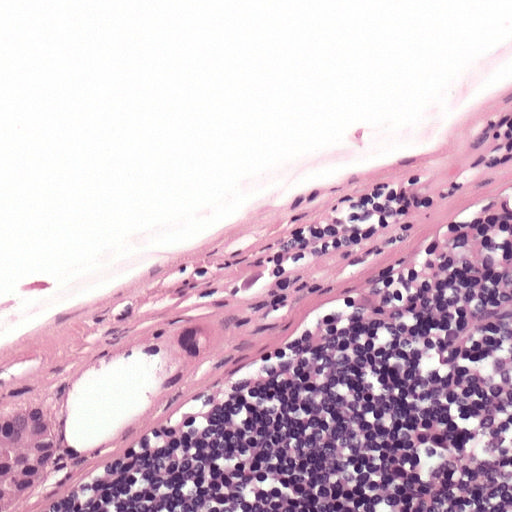
This is a crop of a whole-slide image: an H&E-stained breast-cancer sentinel lymph node section at roughly 20× magnification (the crop spans about 0.25 mm).
Metastatic tumour outline, simplified to 6 points and listed clockwise in crop pixels (x, y): (37, 401), (54, 414), (49, 476), (5, 511), (0, 511), (0, 405).
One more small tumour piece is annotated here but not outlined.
Under 5% of the image area is annotated as tumour.